Lymph node section stained with H&E, from a whole-slide image of a breast-cancer sentinel node. Magnification about 5×, about 0.93 mm across the frame.
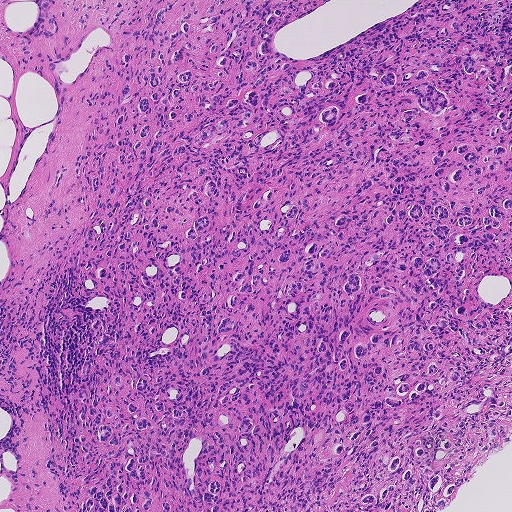
One metastatic tumour region; its boundary, reduced to 13 corners and listed clockwise: (168, 0), (511, 0), (511, 438), (440, 511), (74, 511), (70, 388), (95, 336), (91, 322), (113, 300), (78, 278), (93, 205), (86, 153), (128, 34).
The annotated tumour makes up about 80% of the crop.